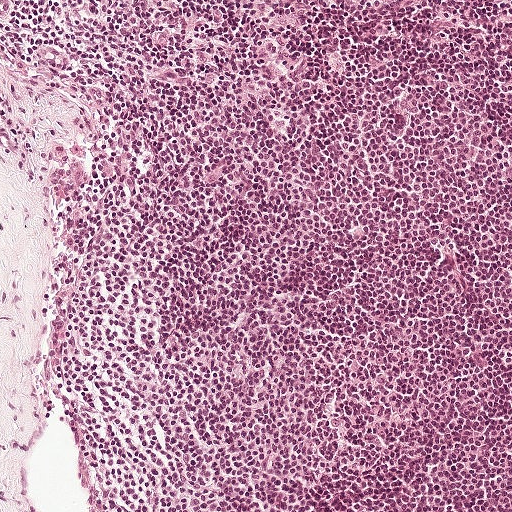
A 0.5-mm field of an H&E-stained sentinel lymph node from a breast-cancer patient (whole-slide image), shown at about 10×.
Question: Does this lymph node field contain metastatic tumour?
Answer: No, this field holds no outlined metastasis.